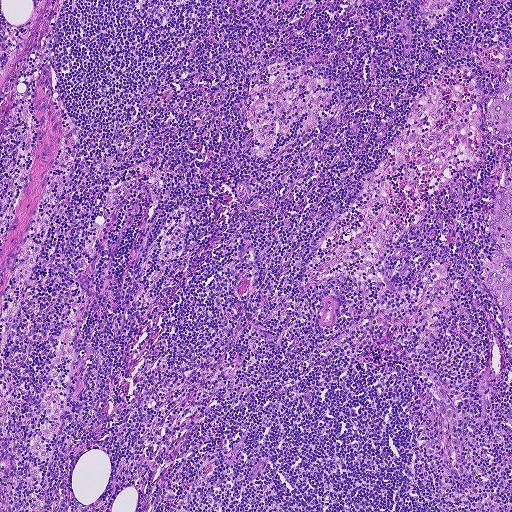
Lymph node section stained with H&E, from a whole-slide image of a breast-cancer sentinel node. Magnification about 5×, about 0.93 mm across the frame.
This field holds annotated metastatic tumour.
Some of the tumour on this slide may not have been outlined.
Outlines of two tumour regions, largest first (closed clockwise paths, crop pixels): region 1: (511, 151), (511, 330), (505, 326), (502, 313), (481, 279), (480, 272), (483, 266), (489, 263), (488, 256), (494, 245), (487, 234), (486, 227), (490, 218), (492, 205), (501, 187); region 2: (511, 74), (511, 138), (495, 134), (490, 129), (485, 117), (494, 92).
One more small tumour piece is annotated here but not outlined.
Under 5% of the image area is annotated as tumour.